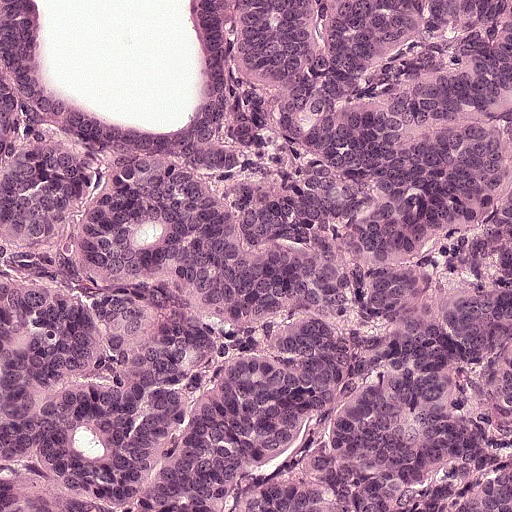
A 0.25-mm field of an H&E-stained sentinel lymph node from a breast-cancer patient (whole-slide image), shown at about 20×.
Question: Describe where the metastatic carcinoma lies in this crop.
Answer: Metastatic tumour covers the whole field.
Over 95% of the image area is annotated as tumour.